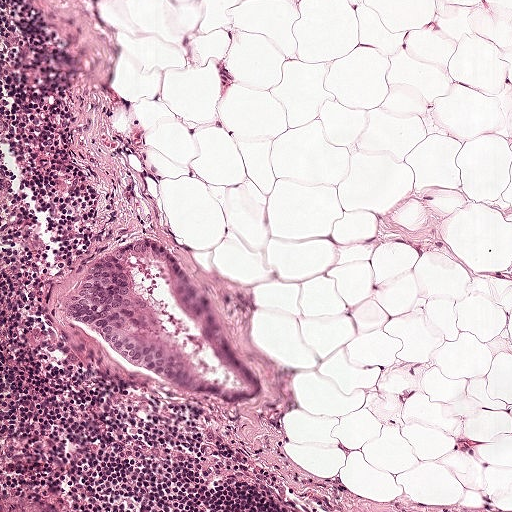
H&E-stained section of a sentinel lymph node (breast cancer), from a whole-slide image, viewed at about 10×: the field is about 0.5 mm across.
Question: Is any metastatic breast cancer visible in this crop?
Answer: Yes.
Tumour region outline (a closed clockwise path, crop pixels): (144, 237), (150, 240), (150, 256), (141, 260), (132, 272), (136, 288), (147, 302), (150, 327), (159, 343), (168, 350), (169, 373), (154, 379), (136, 374), (122, 354), (64, 315), (61, 301), (69, 288), (93, 260).
About 5% of this field is tumour.

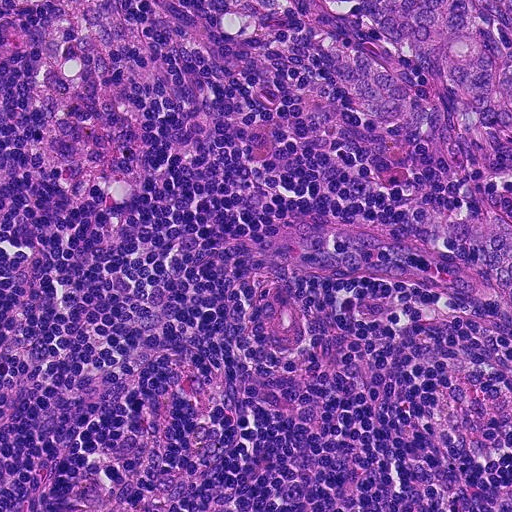
A 0.23-mm field of an H&E-stained sentinel lymph node from a breast-cancer patient (whole-slide image), shown at about 20×.
Question: Is any metastatic breast cancer visible in this crop?
Answer: Yes.
Boundaries of two metastatic tumour regions, simplified and listed clockwise, largest first: region 1: (195, 0), (511, 0), (511, 170), (464, 172), (367, 126), (344, 98), (338, 62), (308, 40), (274, 29), (238, 29), (204, 12); region 2: (420, 202), (433, 203), (464, 220), (486, 212), (511, 220), (511, 353), (508, 332), (458, 298), (433, 260), (426, 238), (406, 210), (409, 204).
Tumour covers about 15% of the frame.

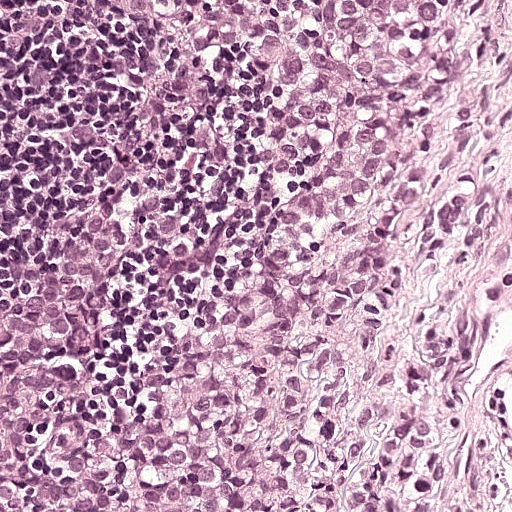
H&E-stained section of a sentinel lymph node (breast cancer), from a whole-slide image, viewed at about 20×: the field is about 0.25 mm across.
Question: Is any metastatic breast cancer visible in this crop?
Answer: Yes.
Tumour region outline (a closed clockwise path, crop pixels): (260, 0), (475, 0), (404, 184), (362, 262), (339, 257), (320, 284), (272, 378), (227, 511), (0, 511), (0, 251), (52, 248), (110, 226), (147, 196), (208, 113).
About 50% of the image area is annotated as tumour.

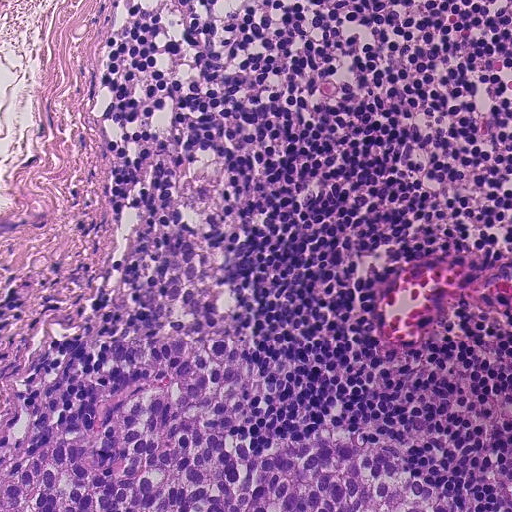
H&E-stained section of a sentinel lymph node (breast cancer), from a whole-slide image, viewed at about 20×: the field is about 0.23 mm across.
Question: Is any metastatic breast cancer visible in this crop?
Answer: Yes.
The outlined metastatic tumour's edge, as a closed clockwise path of 24 points: (188, 228), (231, 250), (264, 304), (250, 312), (249, 344), (294, 365), (262, 418), (232, 432), (248, 434), (252, 451), (320, 426), (386, 432), (408, 471), (473, 511), (0, 511), (0, 483), (38, 446), (85, 443), (154, 379), (110, 356), (112, 340), (152, 312), (139, 303), (142, 288).
About 20% of this field is tumour.